Question: 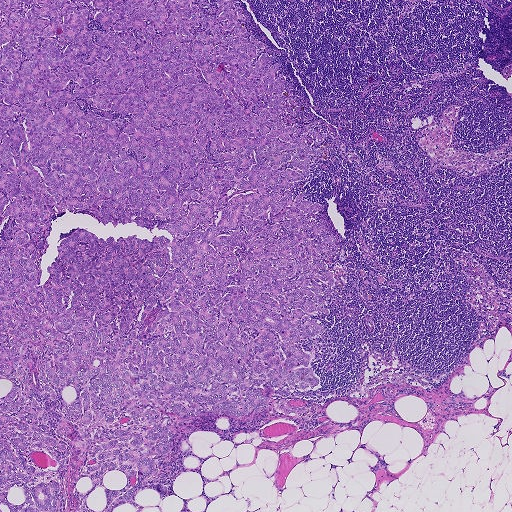
Lymph node section stained with H&E, from a whole-slide image of a breast-cancer sentinel node. Magnification about 2.5×, about 1.9 mm across the frame.
Estimate the proportion of this field that is metastatic tumour.

Choices:
 (A) about 25% to 45%
 (B) none: no tumour is outlined
 (C) about 50% or more
 (D) about 5% or less
 (E) about 10% to 20%

Answer: (C) about 50% or more
About 55% of the field is tumour.
One metastatic tumour region; its boundary, reduced to 23 corners and listed clockwise: (0, 0), (235, 0), (245, 37), (285, 50), (296, 117), (315, 117), (296, 123), (328, 135), (311, 145), (329, 159), (290, 192), (328, 205), (349, 280), (310, 316), (324, 341), (298, 342), (319, 382), (274, 395), (313, 410), (178, 423), (156, 459), (164, 497), (0, 511).